This is a crop of a whole-slide image: an H&E-stained breast-cancer sentinel lymph node section at roughly 2.5× magnification (the crop spans about 2.0 mm).
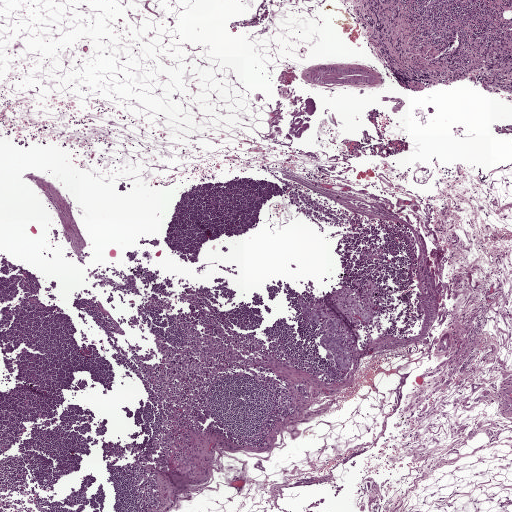
Two metastatic tumour regions, each outlined as a closed clockwise path in crop pixels (x, y), largest first: region 1: (363, 277), (370, 278), (379, 287), (380, 293), (374, 322), (369, 324), (361, 323), (354, 363), (348, 374), (343, 375), (336, 369), (333, 361), (327, 360), (323, 348), (318, 346), (319, 324), (302, 319), (297, 301), (301, 293), (308, 302), (313, 297); region 2: (358, 202), (367, 203), (371, 206), (367, 209), (356, 207).
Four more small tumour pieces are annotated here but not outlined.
Under 5% of this field is tumour.